Lymph node section stained with H&E, from a whole-slide image of a breast-cancer sentinel node. Magnification about 2.5×, about 2.0 mm across the frame.
Image:
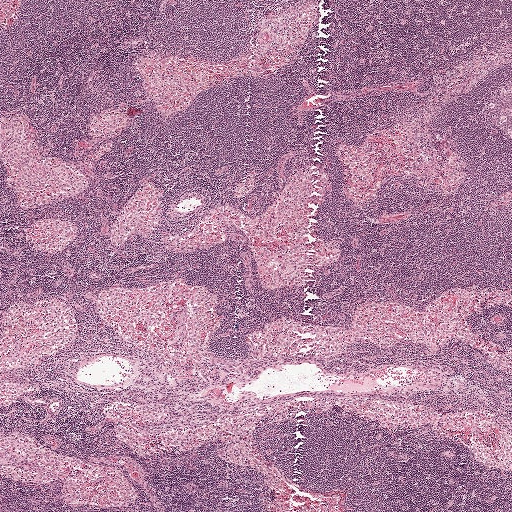
Question:
Is there metastatic carcinoma in this field?
Answer:
No: no metastatic tumour is outlined anywhere in this field.